Lymph node section stained with H&E, from a whole-slide image of a breast-cancer sentinel node. Magnification about 20×, about 0.23 mm across the frame.
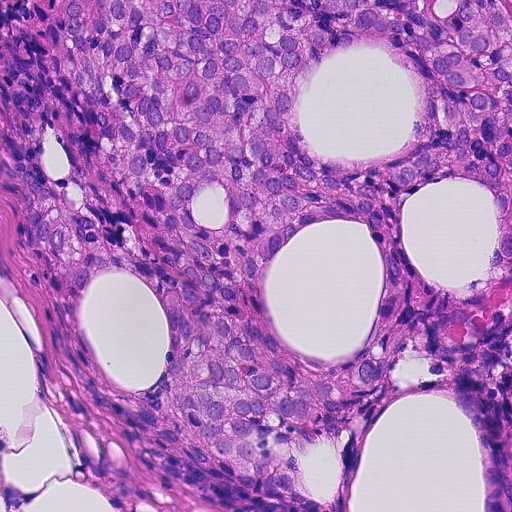
Metastatic tumour outline, simplified to 23 points and listed clockwise in crop pixels (x, y): (67, 0), (511, 0), (511, 272), (484, 286), (482, 192), (462, 179), (414, 194), (398, 238), (432, 300), (376, 389), (294, 442), (302, 498), (254, 496), (164, 422), (171, 339), (136, 276), (116, 264), (70, 294), (26, 236), (24, 168), (76, 212), (124, 217), (53, 65).
About 60% of the image area is annotated as tumour.